Question: 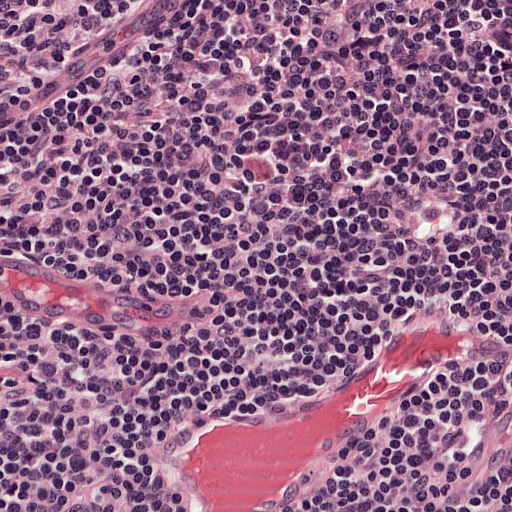
Which magnification is this H&E lymph node field most likely shown at?

Choices:
 (A) about 40×
 (B) about 20×
 (C) about 5×
 (D) about 10×
 (E) about 2.5×

Answer: (B) about 20×
A 0.25-mm field of an H&E-stained sentinel lymph node from a breast-cancer patient (whole-slide image), shown at about 20×.